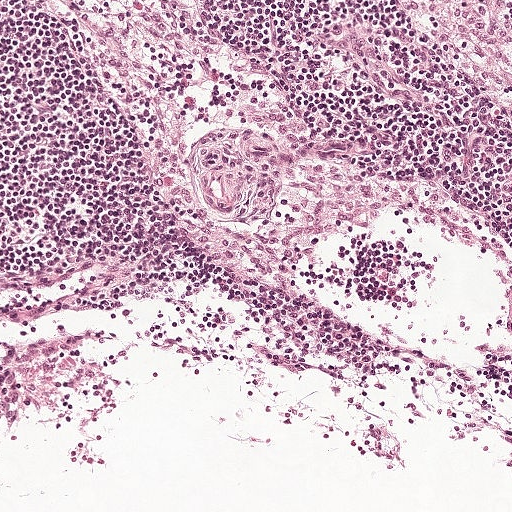
H&E-stained section of a sentinel lymph node (breast cancer), from a whole-slide image, viewed at about 10×: the field is about 0.5 mm across.